Question: 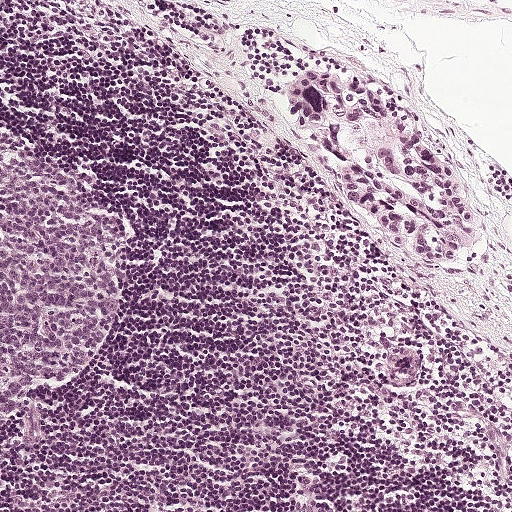
H&E-stained section of a sentinel lymph node (breast cancer), from a whole-slide image, viewed at about 10×: the field is about 0.5 mm across.
What fraction of the image area is metastatic tumour?

Choices:
 (A) none: no tumour is outlined
 (B) about 10% to 20%
 (C) about 5% or less
 (D) about 50% or more
 (E) about 25% to 45%

Answer: (C) about 5% or less
About 5% of the field is tumour.
Metastatic tumour outline, simplified to 17 points and listed clockwise in crop pixels (x, y): (304, 69), (320, 70), (382, 93), (420, 127), (438, 155), (457, 167), (477, 230), (471, 262), (456, 271), (439, 271), (413, 260), (382, 236), (356, 206), (334, 163), (314, 148), (286, 98), (286, 87).